Question: 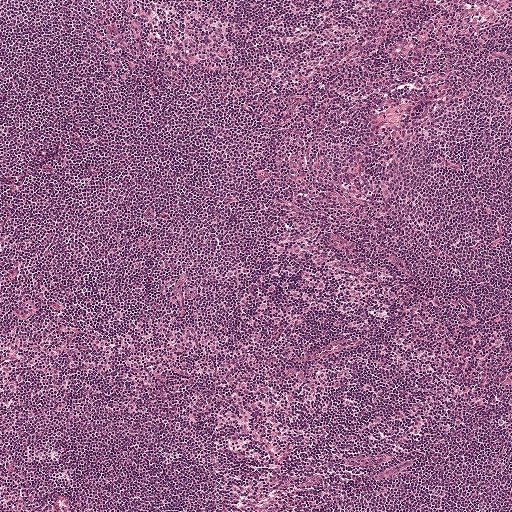
Lymph node section stained with H&E, from a whole-slide image of a breast-cancer sentinel node. Magnification about 5×, about 1 mm across the frame.
Roughly what share of this field is metastatic tumour?

Choices:
 (A) none: no tumour is outlined
 (B) about 10% to 20%
 (C) about 5% or less
 (D) about 50% or more
 (E) about 25% to 45%

Answer: (A) none: no tumour is outlined
No metastatic tumour is outlined in this field.